H&E-stained section of a sentinel lymph node (breast cancer), from a whole-slide image, viewed at about 10×: the field is about 0.5 mm across.
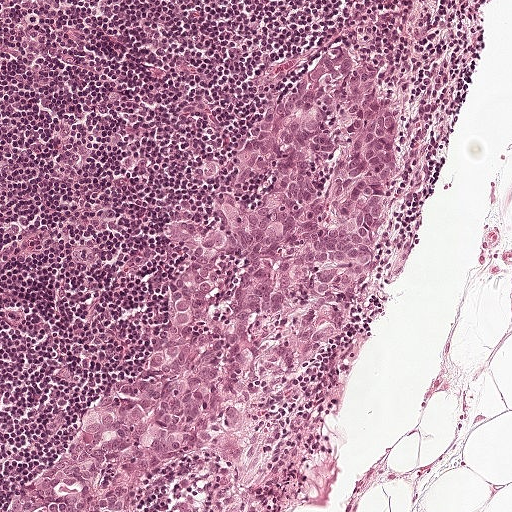
Tumour region outline (a closed clockwise path, crop pixels): (365, 50), (408, 86), (393, 264), (364, 336), (280, 390), (276, 444), (242, 482), (220, 488), (200, 455), (166, 466), (141, 511), (24, 511), (143, 373), (167, 310), (174, 224), (222, 206), (255, 139), (291, 108), (321, 54).
About 30% of the image area is annotated as tumour.